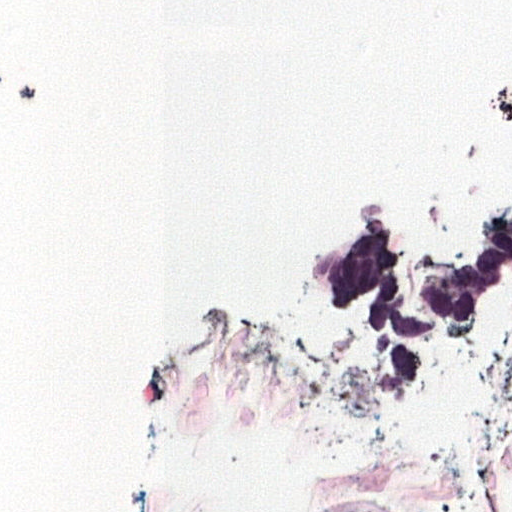
Lymph node section stained with H&E, from a whole-slide image of a breast-cancer sentinel node. Magnification about 40×, about 0.12 mm across the frame.
One metastatic tumour region; its boundary, reduced to 7 corners and listed clockwise: (390, 188), (437, 235), (511, 210), (511, 292), (389, 398), (293, 289), (345, 207).
About 10% of this field is tumour.